Image:
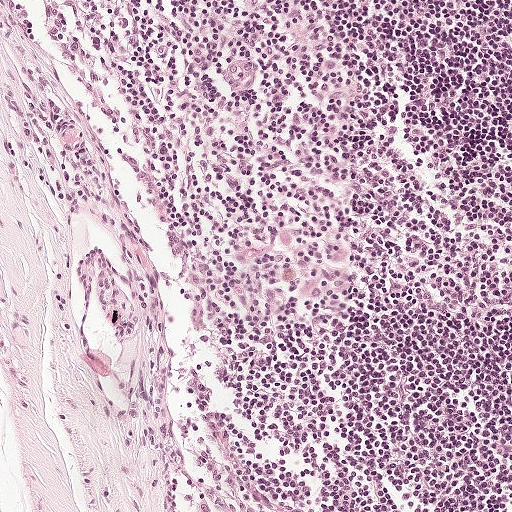
Lymph node section stained with H&E, from a whole-slide image of a breast-cancer sentinel node. Magnification about 10×, about 0.5 mm across the frame.
Question:
Is there metastatic carcinoma in this field?
Answer:
No: no metastatic tumour is outlined anywhere in this field.